Question: 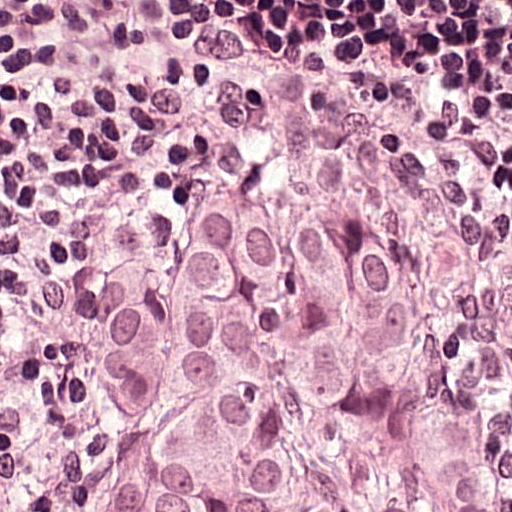
Which magnification is this H&E lymph node field most likely shown at?

Choices:
 (A) about 5×
 (B) about 10×
 (C) about 40×
 (D) about 20×
 (E) about 2.5×

Answer: (C) about 40×
H&E-stained section of a sentinel lymph node (breast cancer), from a whole-slide image, viewed at about 40×: the field is about 0.12 mm across.
One metastatic tumour region; its boundary, reduced to 13 corners and listed clockwise: (212, 193), (309, 203), (417, 240), (456, 303), (446, 401), (511, 419), (511, 511), (93, 511), (109, 453), (96, 385), (101, 309), (132, 277), (196, 253).
About 40% of the image area is annotated as tumour.